H&E-stained section of a sentinel lymph node (breast cancer), from a whole-slide image, viewed at about 20×: the field is about 0.25 mm across.
Question: 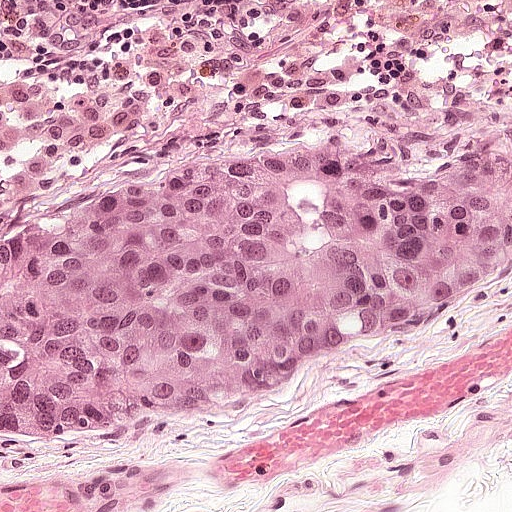
What fraction of the image area is metastatic tumour?

Choices:
 (A) about 10% to 20%
 (B) about 5% or less
 (C) about 25% to 45%
 (D) about 50% or more
 (E) none: no tumour is outlined

Answer: (C) about 25% to 45%
About 45% of the field is tumour.
Tumour region outline (a closed clockwise path, crop pixels): (511, 112), (511, 274), (485, 310), (386, 370), (149, 422), (0, 431), (0, 219), (140, 158), (249, 126), (422, 144).